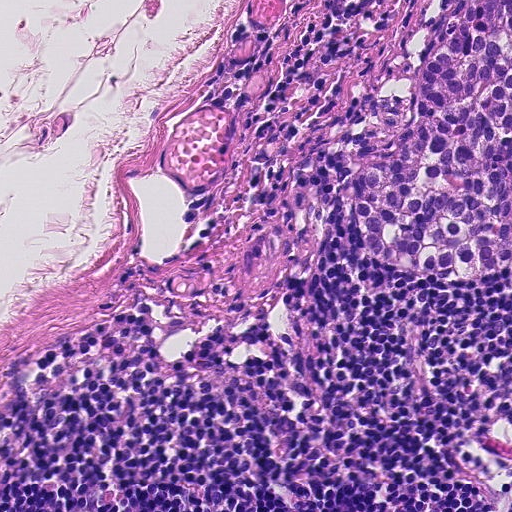
Lymph node section stained with H&E, from a whole-slide image of a breast-cancer sentinel node. Magnification about 20×, about 0.23 mm across the frame.
The outlined metastatic tumour's edge, as a closed clockwise path of 11 points: (443, 0), (511, 0), (511, 277), (494, 267), (462, 277), (392, 271), (375, 264), (358, 232), (358, 158), (404, 128), (424, 28).
About 15% of this field is tumour.